Image:
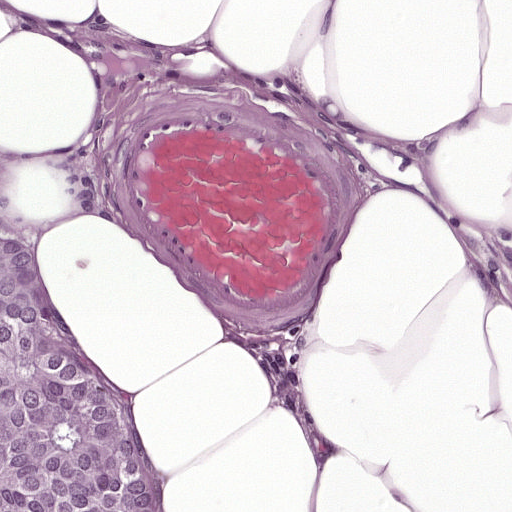
This is a crop of a whole-slide image: an H&E-stained breast-cancer sentinel lymph node section at roughly 20× magnification (the crop spans about 0.25 mm).
Question:
Outline the metastatic carcinoma in this image, as closed paths of (x, y) pixel coordinates.
Answer:
Metastatic tumour outline, simplified to 5 points and listed clockwise in crop pixels (x, y): (0, 228), (10, 232), (124, 398), (169, 511), (0, 511).
About 10% of this field is tumour.